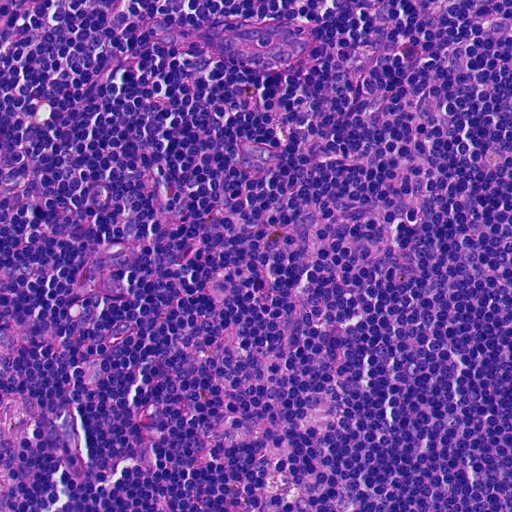
A 0.23-mm field of an H&E-stained sentinel lymph node from a breast-cancer patient (whole-slide image), shown at about 20×.